Question: 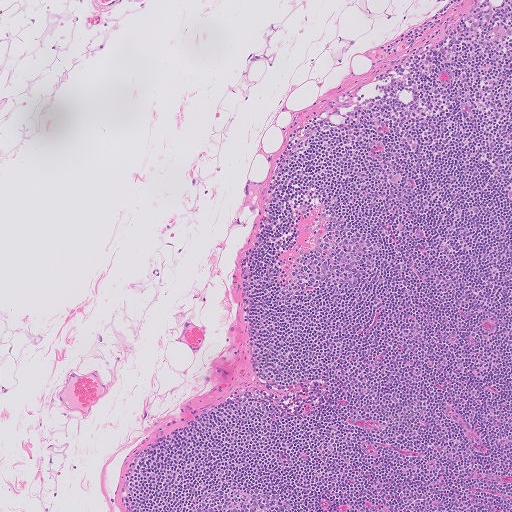
At roughly what magnification is this field shown?

Choices:
 (A) about 2.5×
 (B) about 40×
 (C) about 5×
 (D) about 20×
 (E) about 10×

Answer: (C) about 5×
H&E-stained section of a sentinel lymph node (breast cancer), from a whole-slide image, viewed at about 5×: the field is about 1.0 mm across.